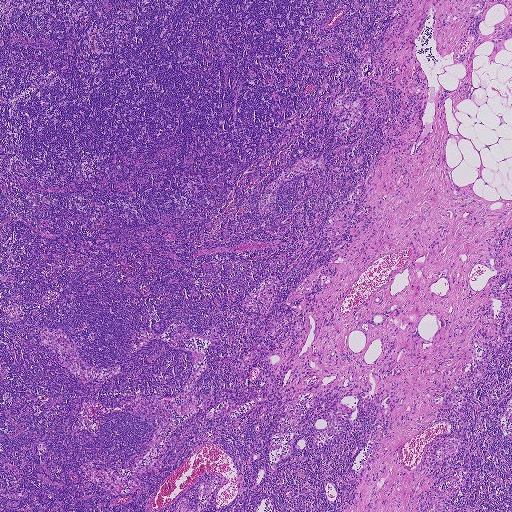
Lymph node section stained with H&E, from a whole-slide image of a breast-cancer sentinel node. Magnification about 2.5×, about 1.9 mm across the frame.
Question: Is any metastatic breast cancer visible in this crop?
Answer: No: no metastatic tumour is outlined anywhere in this field.